Question: 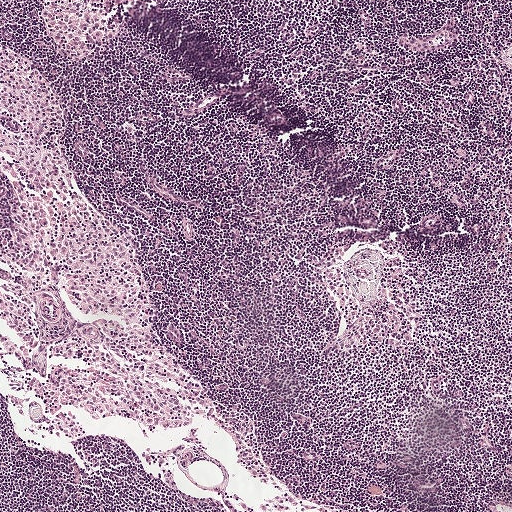
About what magnification does this crop show?

Choices:
 (A) about 40×
 (B) about 20×
 (C) about 2.5×
 (D) about 10×
 (E) about 5×

Answer: (E) about 5×
H&E-stained section of a sentinel lymph node (breast cancer), from a whole-slide image, viewed at about 5×: the field is about 1 mm across.